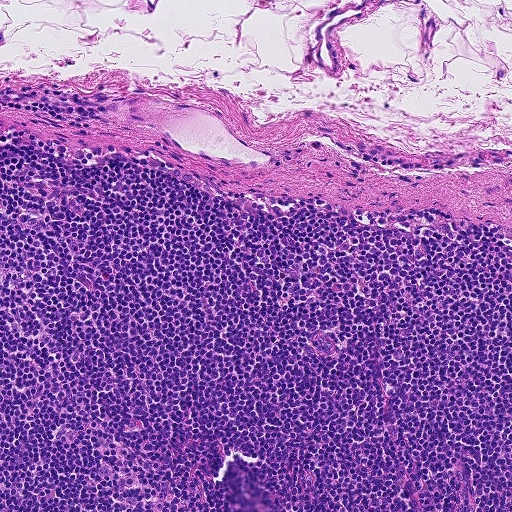
This is a crop of a whole-slide image: an H&E-stained breast-cancer sentinel lymph node section at roughly 10× magnification (the crop spans about 0.46 mm).